Question: 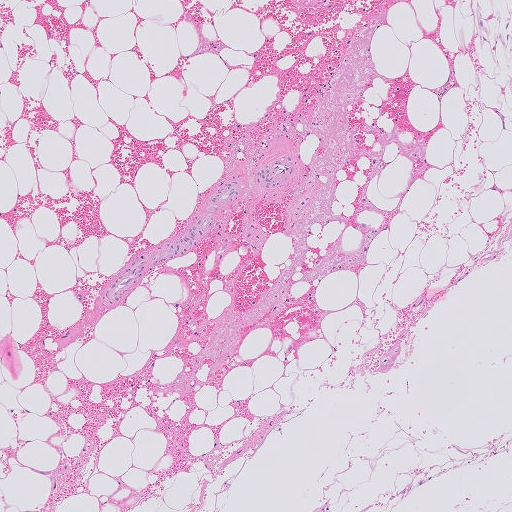
Which magnification is this H&E lymph node field most likely shown at?

Choices:
 (A) about 5×
 (B) about 20×
 (C) about 2.5×
 (D) about 10×
 (E) about 40×

Answer: (A) about 5×
A 1.0-mm field of an H&E-stained sentinel lymph node from a breast-cancer patient (whole-slide image), shown at about 5×.
Question: 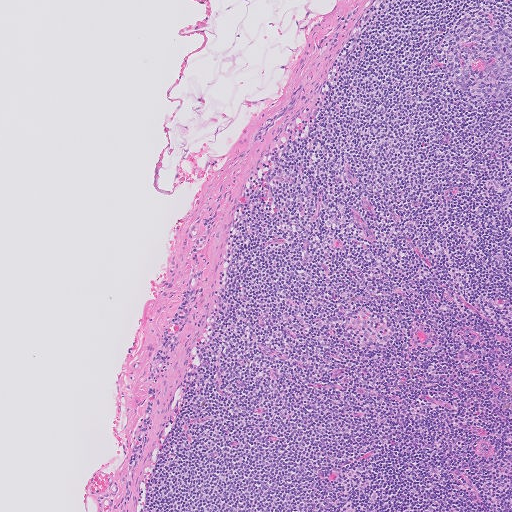
Which magnification is this H&E lymph node field most likely shown at?

Choices:
 (A) about 2.5×
 (B) about 40×
 (C) about 20×
 (D) about 5×
 (E) about 10×

Answer: (D) about 5×
H&E-stained section of a sentinel lymph node (breast cancer), from a whole-slide image, viewed at about 5×: the field is about 1.0 mm across.
Question: 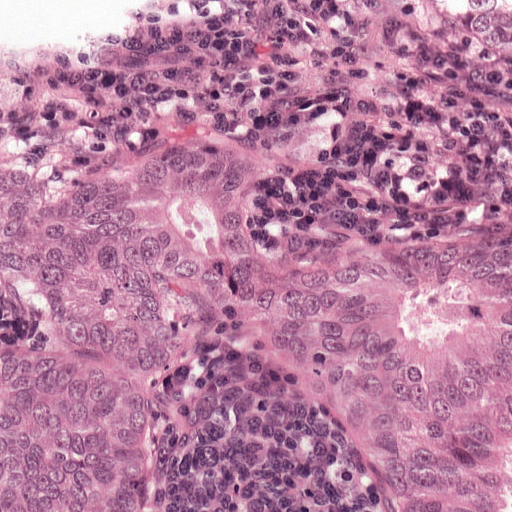
Which magnification is this H&E lymph node field most likely shown at?

Choices:
 (A) about 40×
 (B) about 20×
 (C) about 2.5×
 (D) about 10×
 (E) about 5×

Answer: (B) about 20×
This is a crop of a whole-slide image: an H&E-stained breast-cancer sentinel lymph node section at roughly 20× magnification (the crop spans about 0.25 mm).
Two metastatic tumour regions, each outlined as a closed clockwise path in crop pixels (x, y), largest first: region 1: (0, 115), (128, 120), (218, 145), (300, 188), (511, 235), (511, 511), (364, 511), (277, 382), (187, 377), (164, 465), (167, 511), (0, 511); region 2: (411, 0), (511, 0), (511, 66), (476, 56).
About 60% of the image area is annotated as tumour.
Question: 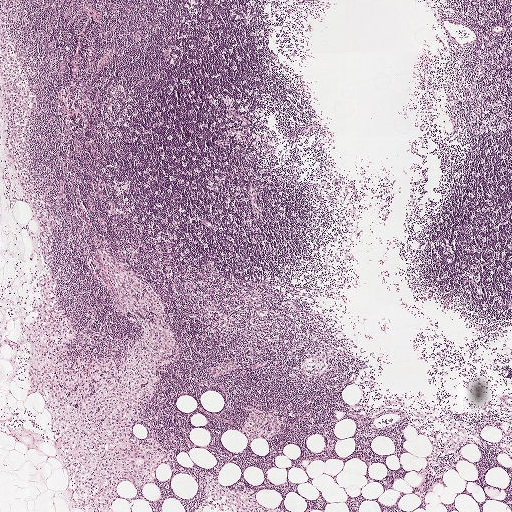
Which magnification is this H&E lymph node field most likely shown at?

Choices:
 (A) about 5×
 (B) about 20×
 (C) about 10×
 (D) about 2.5×
 (E) about 40×

Answer: (D) about 2.5×
This is a crop of a whole-slide image: an H&E-stained breast-cancer sentinel lymph node section at roughly 2.5× magnification (the crop spans about 2.0 mm).